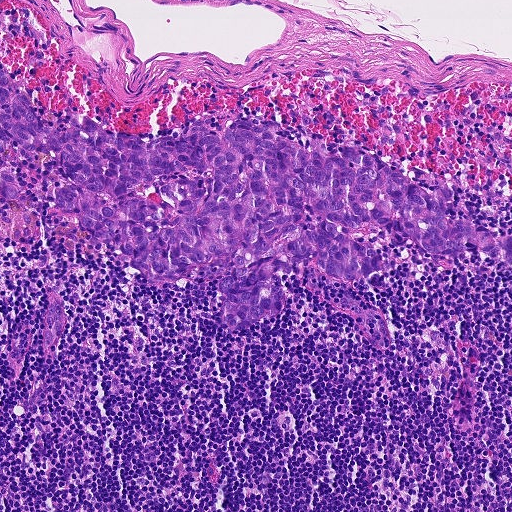
This is a crop of a whole-slide image: an H&E-stained breast-cancer sentinel lymph node section at roughly 10× magnification (the crop spans about 0.46 mm).
The outlined metastatic tumour's edge, as a closed clockwise path of 39 points: (0, 61), (34, 114), (66, 134), (79, 114), (150, 142), (200, 124), (222, 138), (240, 118), (304, 149), (358, 148), (435, 199), (442, 182), (450, 186), (445, 216), (511, 236), (511, 265), (476, 250), (432, 255), (365, 226), (347, 232), (387, 268), (342, 278), (316, 256), (297, 258), (276, 272), (279, 314), (236, 330), (222, 320), (219, 292), (236, 251), (149, 277), (120, 244), (86, 241), (52, 198), (52, 156), (11, 140), (4, 154), (19, 196), (4, 199).
About 20% of this field is tumour.